Lymph node section stained with H&E, from a whole-slide image of a breast-cancer sentinel node. Magnification about 2.5×, about 2.0 mm across the frame.
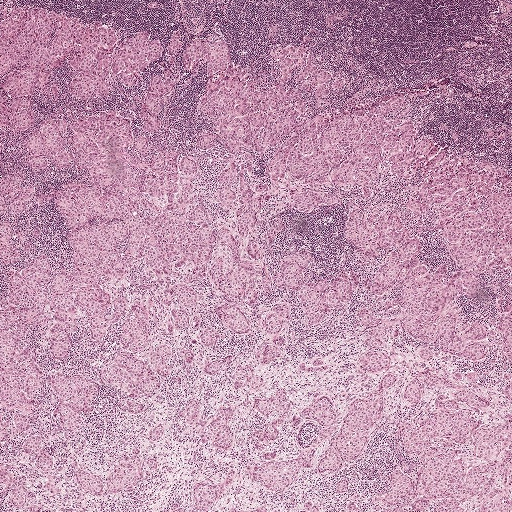
Metastatic tumour is annotated in this field.
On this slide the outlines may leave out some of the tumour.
Outlines of three tumour regions, largest first (closed clockwise paths, crop pixels): region 1: (190, 42), (230, 43), (268, 88), (295, 45), (346, 80), (325, 111), (399, 93), (421, 133), (511, 170), (511, 511), (0, 511), (0, 223), (28, 262), (72, 270), (36, 197), (88, 174), (25, 162), (44, 117), (113, 109), (139, 135), (167, 69), (151, 137), (194, 152); region 2: (50, 7), (103, 21), (123, 32), (120, 42), (145, 30), (160, 42), (161, 56), (136, 84), (111, 77), (106, 98), (79, 99), (68, 89), (74, 69), (58, 68), (51, 84), (60, 96), (35, 92), (34, 125), (8, 131), (0, 156), (0, 98), (6, 94), (0, 23), (7, 14); region 3: (21, 171), (25, 176), (25, 189), (37, 186), (28, 208), (18, 213), (8, 210), (0, 213), (0, 178), (7, 173).
The annotated tumour makes up about 80% of the crop.